Question: 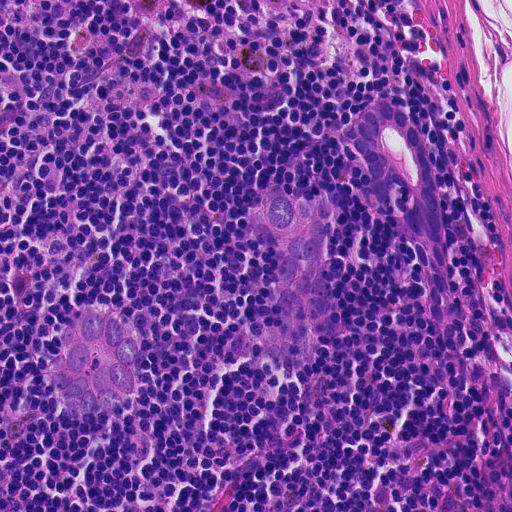
A 0.23-mm field of an H&E-stained sentinel lymph node from a breast-cancer patient (whole-slide image), shown at about 20×.
Roughly what share of this field is metastatic tumour?

Choices:
 (A) about 25% to 45%
 (B) about 5% or less
 (C) none: no tumour is outlined
 (D) about 50% or more
 (E) about 10% to 20%

Answer: (E) about 10% to 20%
About 10% of the field is tumour.
Boundaries of three metastatic tumour regions, simplified and listed clockwise, largest first: region 1: (380, 96), (400, 98), (422, 137), (449, 232), (435, 245), (416, 240), (400, 228), (371, 194), (358, 154), (350, 142), (351, 122), (363, 106); region 2: (272, 187), (300, 197), (319, 194), (335, 206), (328, 246), (329, 268), (338, 286), (338, 306), (326, 322), (308, 328), (292, 317), (281, 300), (276, 282), (272, 242), (262, 204); region 3: (85, 304), (126, 310), (136, 348), (137, 387), (122, 402), (104, 413), (84, 415), (66, 409), (48, 372), (70, 336), (70, 316).